A 0.23-mm field of an H&E-stained sentinel lymph node from a breast-cancer patient (whole-slide image), shown at about 20×.
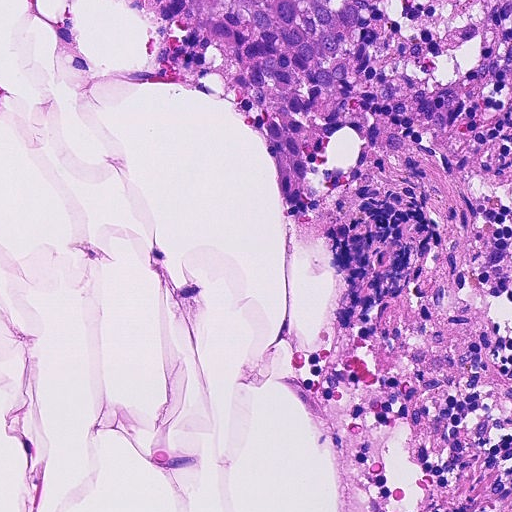
Question: Which parts of this field are metastatic tumour?
Answer: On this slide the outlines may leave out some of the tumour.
The outlined metastatic tumour's edge, as a closed clockwise path of 12 points: (108, 0), (392, 0), (364, 8), (357, 70), (334, 90), (306, 89), (306, 182), (298, 206), (280, 182), (245, 99), (210, 52), (190, 29).
The annotated tumour makes up about 5% of the crop.